Image:
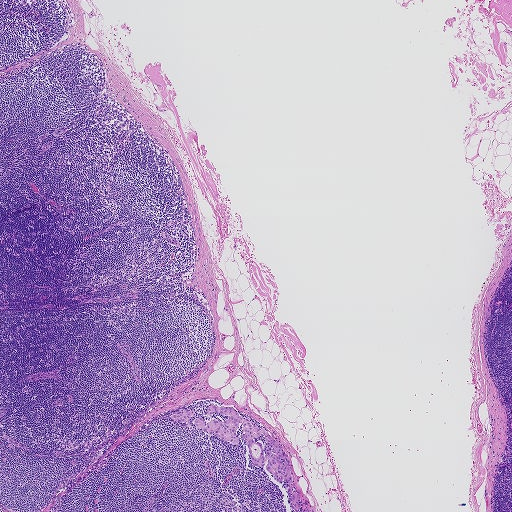
A 1.9-mm field of an H&E-stained sentinel lymph node from a breast-cancer patient (whole-slide image), shown at about 2.5×.
Question:
Describe where the metastatic carcinoma lies in this crop.
Answer:
The outlined metastatic tumour's edge, as a closed clockwise path of 37 points: (212, 402), (232, 407), (243, 420), (247, 417), (254, 427), (263, 427), (285, 452), (293, 492), (299, 492), (301, 505), (309, 511), (291, 509), (284, 488), (287, 482), (275, 480), (266, 469), (266, 461), (260, 467), (253, 464), (239, 438), (245, 432), (243, 423), (235, 430), (239, 441), (235, 444), (200, 430), (194, 418), (189, 419), (192, 425), (169, 416), (181, 409), (205, 418), (206, 426), (209, 420), (228, 419), (220, 413), (207, 414).
Under 5% of this field is tumour.

Image:
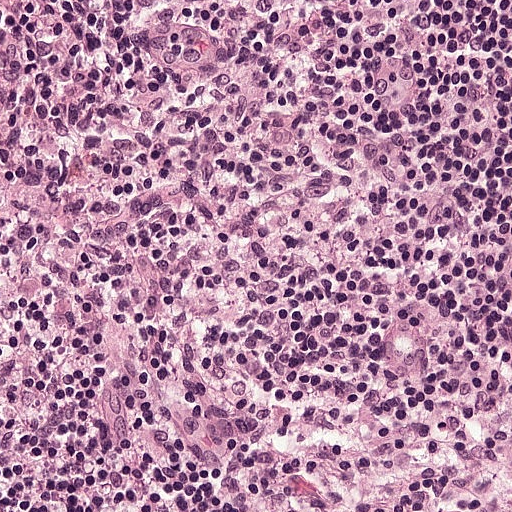
A 0.25-mm field of an H&E-stained sentinel lymph node from a breast-cancer patient (whole-slide image), shown at about 20×.
Question:
Describe where the metastatic carcinoma lies in this crop.
Answer:
Metastatic tumour outline, simplified to 7 points and listed clockwise in crop pixels (x, y): (0, 0), (184, 0), (176, 98), (106, 277), (92, 405), (48, 510), (0, 511).
About 25% of the image area is annotated as tumour.

Image:
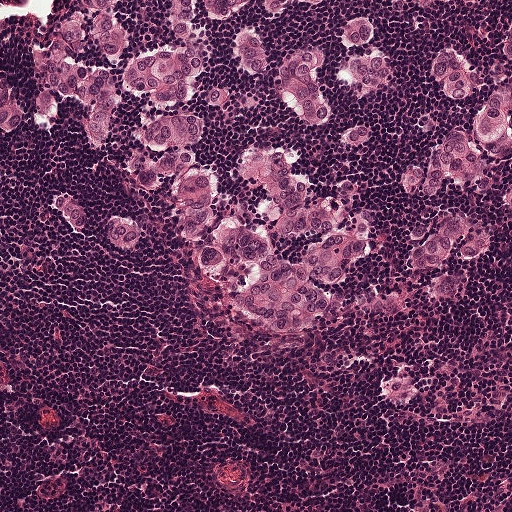
A 0.5-mm field of an H&E-stained sentinel lymph node from a breast-cancer patient (whole-slide image), shown at about 10×.
Question:
Describe where the metastatic carcinoma lies in this crop.
Answer:
Boundaries of two metastatic tumour regions, simplified and listed clockwise, largest first: region 1: (322, 0), (202, 25), (202, 84), (242, 22), (280, 65), (333, 22), (372, 27), (371, 96), (321, 85), (326, 125), (251, 97), (211, 115), (198, 148), (253, 211), (240, 142), (323, 181), (332, 129), (366, 125), (347, 181), (386, 244), (408, 236), (392, 168), (421, 155), (420, 68), (511, 24), (511, 228), (475, 308), (401, 291), (366, 255), (290, 339), (163, 266), (52, 240), (39, 196), (94, 182), (94, 149), (54, 132), (0, 155), (0, 82), (49, 2); region 2: (404, 0), (479, 0), (465, 2), (437, 12), (409, 11).
The annotated tumour makes up about 40% of the crop.

Image:
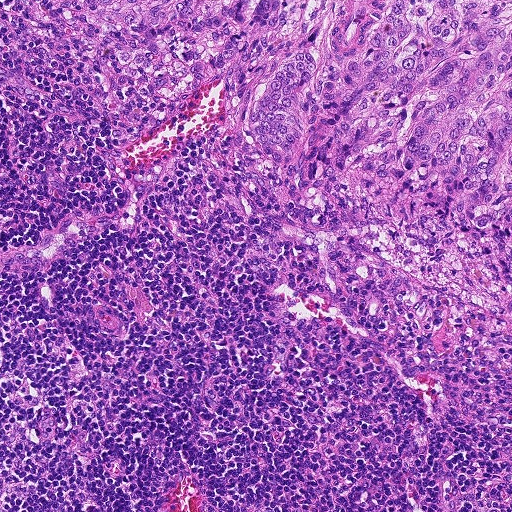
Lymph node section stained with H&E, from a whole-slide image of a breast-cancer sentinel node. Magnification about 10×, about 0.46 mm across the frame.
Question:
Describe where the metastatic carcinoma lies in this crop.
Answer:
Metastatic tumour outline, simplified to 16 points and listed clockwise in crop pixels (x, y): (511, 0), (511, 314), (454, 254), (424, 267), (392, 234), (292, 216), (245, 122), (292, 55), (253, 79), (241, 107), (223, 104), (223, 84), (214, 86), (120, 147), (81, 52), (40, 3).
The annotated tumour makes up about 30% of the crop.